Image:
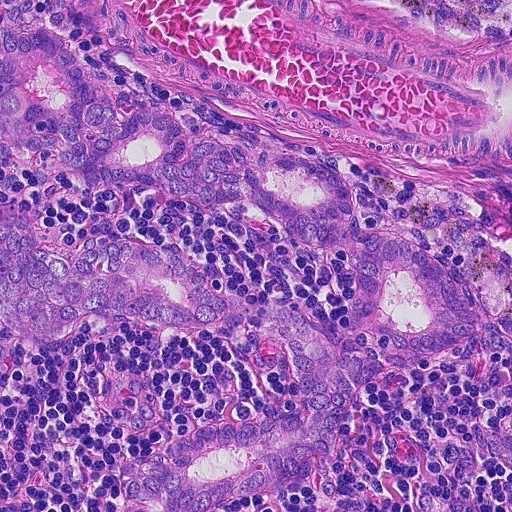
Lymph node section stained with H&E, from a whole-slide image of a breast-cancer sentinel node. Magnification about 20×, about 0.23 mm across the frame.
Question:
Where is the metastatic tumour in this field?
Answer:
Boundaries of two metastatic tumour regions, simplified and listed clockwise, largest first: region 1: (37, 26), (81, 64), (94, 96), (151, 100), (178, 114), (191, 142), (308, 158), (362, 222), (391, 224), (462, 271), (481, 324), (432, 352), (346, 340), (350, 399), (304, 474), (212, 511), (121, 511), (166, 438), (277, 408), (292, 382), (222, 330), (110, 312), (34, 340), (8, 329), (0, 201), (29, 210), (67, 253), (120, 235), (340, 334), (359, 262), (307, 248), (248, 200), (105, 186), (0, 122), (0, 28); region 2: (511, 401), (511, 468), (490, 450), (492, 421).
About 35% of this field is tumour.